Question: 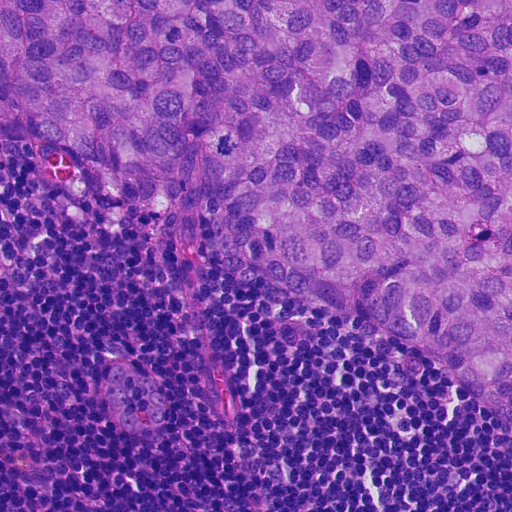
H&E-stained section of a sentinel lymph node (breast cancer), from a whole-slide image, viewed at about 20×: the field is about 0.23 mm across.
What fraction of the image area is metastatic tumour?

Choices:
 (A) none: no tumour is outlined
 (B) about 50% or more
 (C) about 25% to 45%
 (D) about 5% or less
 (E) about 10% to 20%

Answer: (B) about 50% or more
About 55% of the field is tumour.
Tumour region outline (a closed clockwise path, crop pixels): (0, 0), (511, 0), (511, 436), (476, 399), (373, 332), (334, 323), (226, 261), (194, 189), (148, 214), (110, 204), (0, 128).
Question: 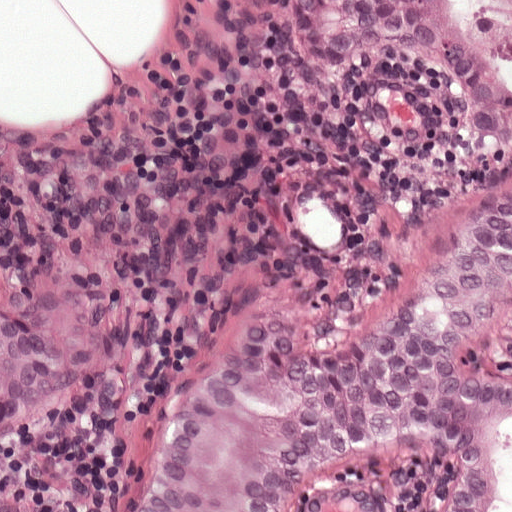
This is a crop of a whole-slide image: an H&E-stained breast-cancer sentinel lymph node section at roughly 20× magnification (the crop spans about 0.25 mm).
What fraction of the image area is metastatic tumour?

Choices:
 (A) about 25% to 45%
 (B) none: no tumour is outlined
 (C) about 10% to 20%
 (D) about 5% or less
 (E) about 50% or more

Answer: (E) about 50% or more
About 50% of the field is tumour.
Outlines of two tumour regions, largest first (closed clockwise paths, crop pixels): region 1: (377, 0), (511, 0), (511, 511), (71, 511), (114, 396), (176, 298), (292, 230), (416, 192), (412, 74); region 2: (0, 290), (61, 342), (30, 460), (0, 485).
Question: 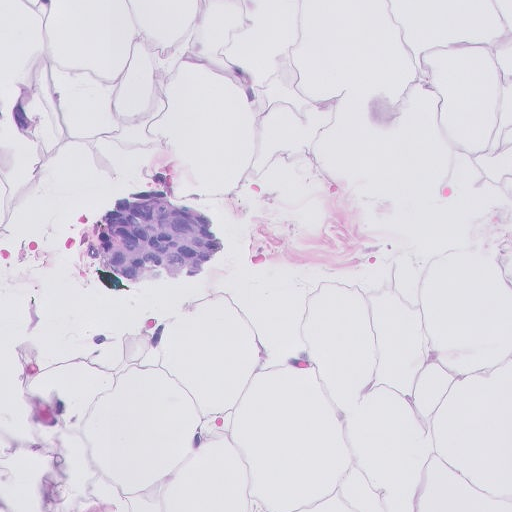
This is a crop of a whole-slide image: an H&E-stained breast-cancer sentinel lymph node section at roughly 20× magnification (the crop spans about 0.26 mm).
What fraction of the image area is metastatic tumour?

Choices:
 (A) about 50% or more
 (B) about 25% to 45%
 (C) about 10% to 20%
 (D) about 5% or less
 (E) none: no tumour is outlined

Answer: (D) about 5% or less
About 5% of the field is tumour.
The outlined metastatic tumour's edge, as a closed clockwise path of 6 points: (166, 168), (220, 208), (251, 270), (115, 292), (68, 250), (114, 176).
Question: 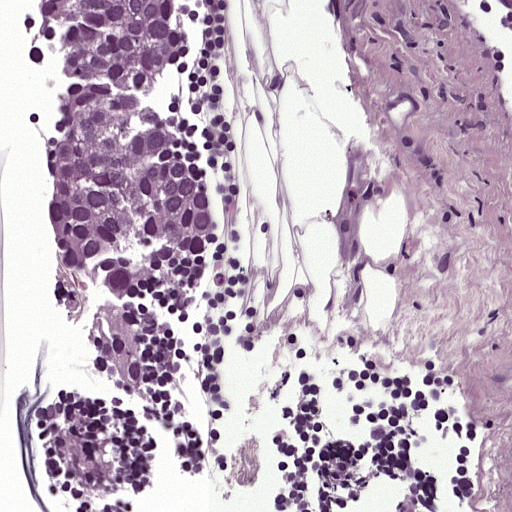
A 0.25-mm field of an H&E-stained sentinel lymph node from a breast-cancer patient (whole-slide image), shown at about 20×.
What fraction of the image area is metastatic tumour?

Choices:
 (A) about 25% to 45%
 (B) about 10% to 20%
 (C) about 50% or more
 (D) none: no tumour is outlined
 (E) about 5% or less

Answer: (B) about 10% to 20%
About 20% of the field is tumour.
Metastatic tumour outline, simplified to 17 points and listed clockwise in crop pixels (x, y): (32, 0), (180, 0), (193, 52), (162, 91), (162, 112), (198, 147), (216, 192), (216, 247), (145, 316), (152, 388), (124, 394), (92, 378), (94, 292), (36, 238), (30, 146), (46, 92), (30, 44).